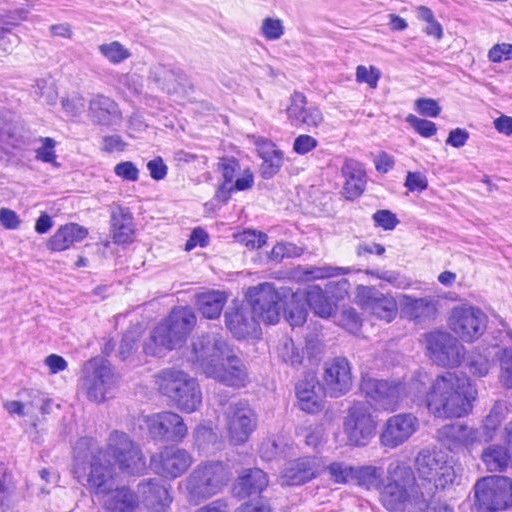
This is a crop of a whole-slide image: an H&E-stained breast-cancer sentinel lymph node section at roughly 40× magnification (the crop spans about 0.12 mm).
Question: Which parts of this field are metastatic tumour? Answer with the outline of each region, in pixels.
Answer: Tumour region outline (a closed clockwise path, crop pixels): (293, 254), (487, 304), (511, 344), (511, 511), (315, 501), (313, 511), (87, 511), (61, 484), (74, 384), (131, 302), (188, 270).
About 40% of this field is tumour.